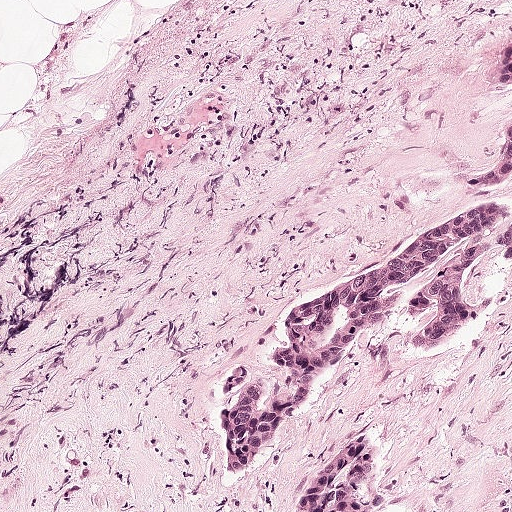
H&E-stained section of a sentinel lymph node (breast cancer), from a whole-slide image, viewed at about 10×: the field is about 0.5 mm across.
This field holds annotated metastatic tumour.
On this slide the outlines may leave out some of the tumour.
The outlined metastatic tumour's edge, as a closed clockwise path of 19 points: (511, 202), (511, 284), (476, 329), (460, 340), (431, 340), (410, 351), (384, 343), (365, 348), (311, 392), (272, 451), (218, 484), (226, 440), (212, 401), (222, 362), (237, 356), (271, 363), (287, 342), (297, 301), (400, 258).
The annotated tumour makes up about 10% of the crop.